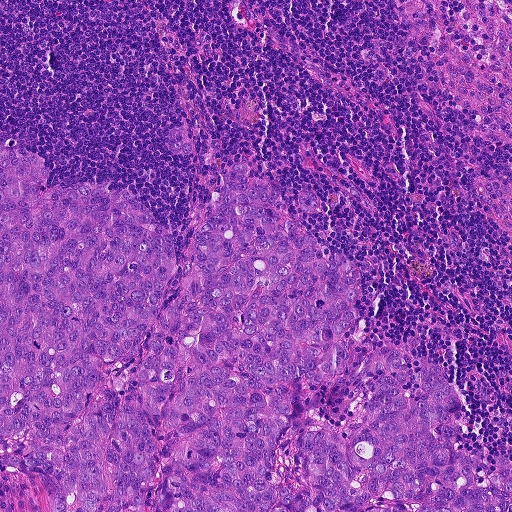
H&E-stained section of a sentinel lymph node (breast cancer), from a whole-slide image, viewed at about 10×: the field is about 0.46 mm across.
The outlined metastatic tumour's edge, as a closed clockwise path of 24 points: (0, 152), (40, 158), (45, 193), (92, 186), (149, 212), (175, 252), (164, 310), (220, 182), (246, 159), (361, 282), (354, 384), (318, 389), (317, 423), (352, 423), (389, 347), (410, 358), (408, 399), (436, 363), (444, 372), (462, 405), (454, 444), (507, 459), (511, 511), (0, 511).
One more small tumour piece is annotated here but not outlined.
Tumour covers about 50% of the frame.